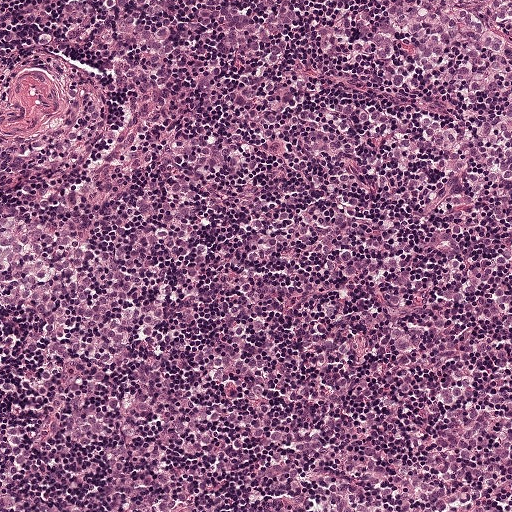
Lymph node section stained with H&E, from a whole-slide image of a breast-cancer sentinel node. Magnification about 10×, about 0.5 mm across the frame.
Metastatic tumour is annotated in this field.
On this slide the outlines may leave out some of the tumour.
Outlines of two tumour regions, largest first (closed clockwise paths, crop pixels): region 1: (511, 0), (511, 511), (0, 511), (0, 196), (88, 200), (132, 182), (240, 96), (295, 6); region 2: (0, 0), (287, 0), (243, 85), (144, 160), (84, 173), (2, 171).
The annotated tumour makes up over 95% of the crop.